Lymph node section stained with H&E, from a whole-slide image of a breast-cancer sentinel node. Magnification about 10×, about 0.46 mm across the frame.
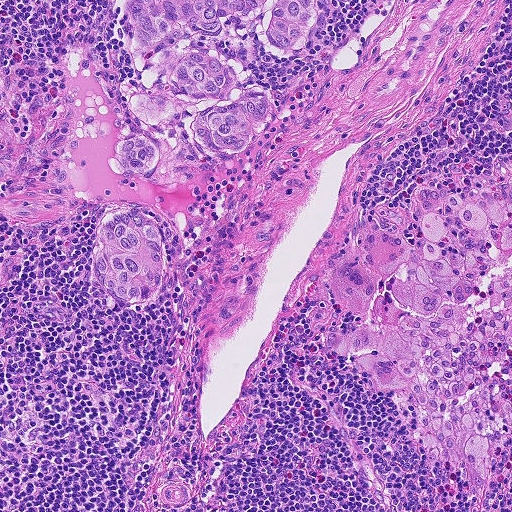
Boundaries of two metastatic tumour regions, simplified and listed clockwise, largest first: region 1: (116, 0), (326, 0), (304, 51), (280, 62), (236, 37), (198, 40), (244, 62), (254, 82), (279, 91), (275, 116), (240, 153), (171, 185), (168, 210), (160, 208), (163, 186), (119, 177), (106, 154), (118, 139), (139, 131), (122, 95), (136, 74); region 2: (119, 206), (158, 209), (178, 234), (179, 260), (170, 284), (154, 303), (127, 304), (102, 296), (88, 274), (90, 248), (101, 224).
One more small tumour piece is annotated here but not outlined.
About 15% of this field is tumour.